A 1-mm field of an H&E-stained sentinel lymph node from a breast-cancer patient (whole-slide image), shown at about 5×.
Question: 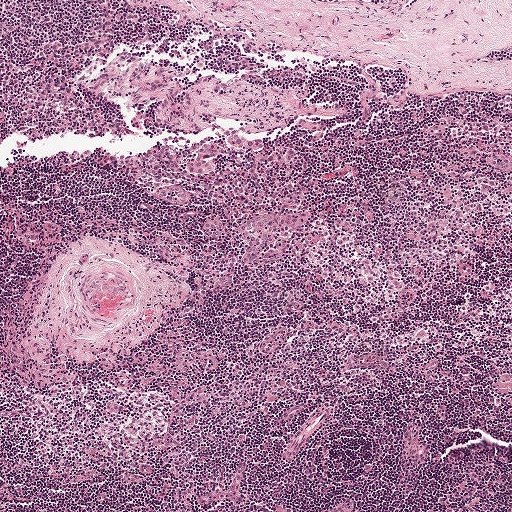
What fraction of the image area is metastatic tumour?

Choices:
 (A) about 25% to 45%
 (B) about 50% or more
 (C) about 5% or less
 (D) none: no tumour is outlined
 (E) about 10% to 20%

Answer: (C) about 5% or less
Under 5% of the field is tumour.
Outlines of two tumour regions, largest first (closed clockwise paths, crop pixels): region 1: (208, 139), (216, 140), (218, 144), (218, 152), (212, 157), (213, 160), (218, 162), (218, 166), (207, 176), (192, 176), (184, 171), (186, 162), (191, 157), (196, 155), (197, 149), (201, 144); region 2: (231, 131), (246, 137), (258, 137), (265, 142), (264, 146), (260, 149), (252, 151), (237, 150), (224, 139).